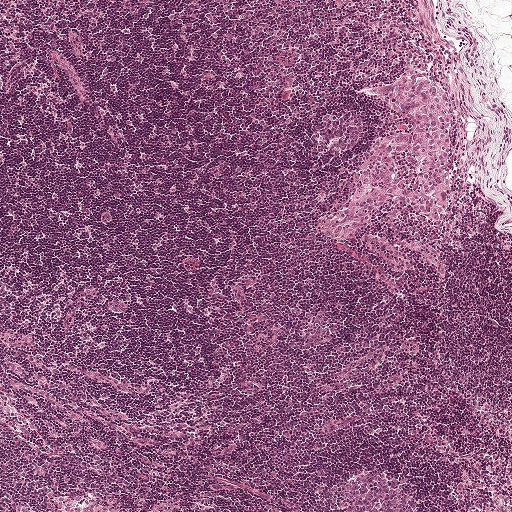
Lymph node section stained with H&E, from a whole-slide image of a breast-cancer sentinel node. Magnification about 5×, about 1 mm across the frame.
Question: Where is the metastatic tumour in this field?
Answer: Metastatic tumour outline, simplified to 18 points and listed clockwise in crop pixels (x, y): (409, 71), (433, 76), (453, 98), (457, 203), (450, 214), (428, 220), (394, 196), (360, 234), (347, 241), (336, 241), (319, 231), (317, 223), (349, 198), (377, 144), (390, 135), (412, 130), (402, 112), (370, 88).
About 5% of the image area is annotated as tumour.